Question: 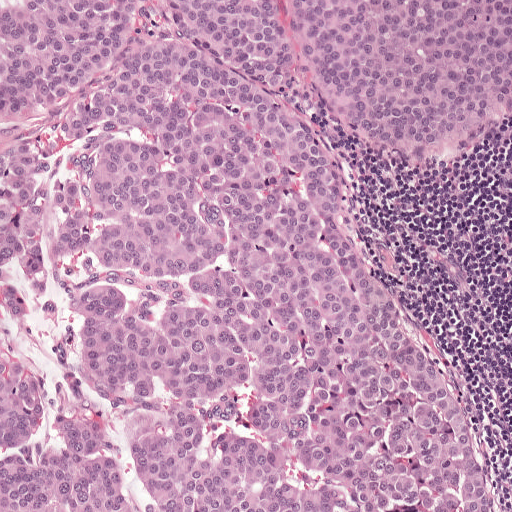
At roughly what magnification is this field shown?

Choices:
 (A) about 2.5×
 (B) about 40×
 (C) about 10×
 (D) about 20×
 (E) about 5×

Answer: (C) about 10×
A 0.5-mm field of an H&E-stained sentinel lymph node from a breast-cancer patient (whole-slide image), shown at about 10×.
One metastatic tumour region; its boundary, reduced to 12 corners and listed clockwise: (0, 0), (511, 0), (511, 113), (462, 160), (439, 175), (412, 173), (339, 132), (408, 274), (408, 296), (461, 360), (511, 511), (0, 511).
About 90% of the image area is annotated as tumour.
Question: 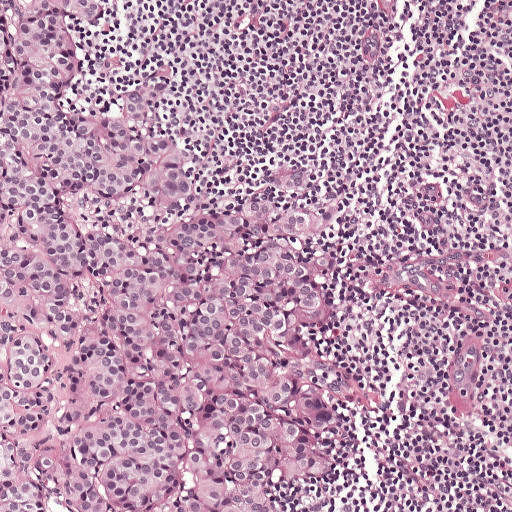
At roughly what magnification is this field shown?

Choices:
 (A) about 10×
 (B) about 20×
 (C) about 5×
 (D) about 40×
 (E) about 2.5×

Answer: (A) about 10×
A 0.5-mm field of an H&E-stained sentinel lymph node from a breast-cancer patient (whole-slide image), shown at about 10×.
Metastatic tumour outline, simplified to 17 points and listed clockwise in crop pixels (x, y): (0, 0), (109, 0), (84, 105), (115, 75), (174, 66), (190, 138), (219, 192), (306, 156), (322, 218), (293, 246), (331, 296), (304, 333), (351, 354), (350, 466), (312, 480), (281, 510), (0, 511).
The annotated tumour makes up about 50% of the crop.
Question: 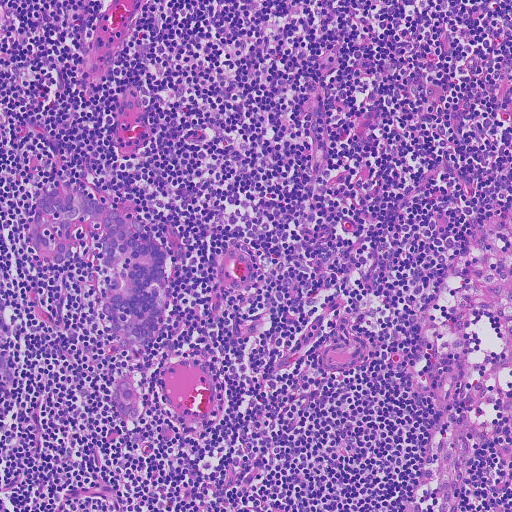
At roughly what magnification is this field shown?

Choices:
 (A) about 20×
 (B) about 5×
 (C) about 10×
 (D) about 2.5×
 (E) about 40×

Answer: (C) about 10×
Lymph node section stained with H&E, from a whole-slide image of a breast-cancer sentinel node. Magnification about 10×, about 0.46 mm across the frame.
Boundaries of two metastatic tumour regions, simplified and listed clockwise, largest first: region 1: (67, 181), (135, 219), (167, 251), (168, 297), (155, 340), (124, 348), (111, 328), (110, 318), (101, 312), (106, 286), (113, 273), (100, 260), (104, 254), (100, 220), (84, 215), (76, 220), (72, 238), (76, 253), (56, 265), (36, 254), (28, 241), (41, 196); region 2: (122, 378), (127, 378), (141, 395), (140, 406), (141, 413), (136, 420), (128, 419), (110, 406), (109, 393).
The annotated tumour makes up about 5% of the crop.
Question: 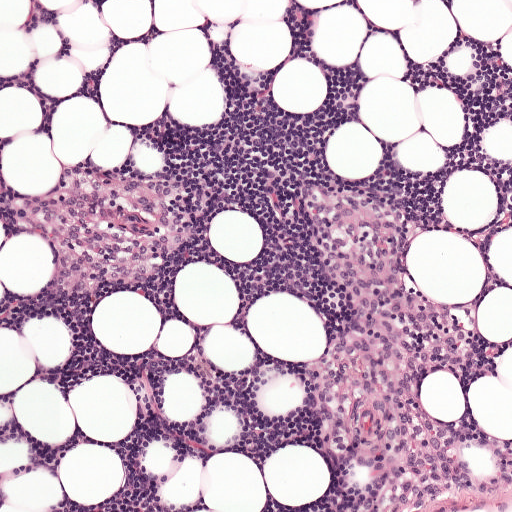
At roughly what magnification is this field shown?

Choices:
 (A) about 2.5×
 (B) about 5×
 (C) about 40×
 (D) about 10×
 (E) about 20×

Answer: (D) about 10×
Lymph node section stained with H&E, from a whole-slide image of a breast-cancer sentinel node. Magnification about 10×, about 0.5 mm across the frame.